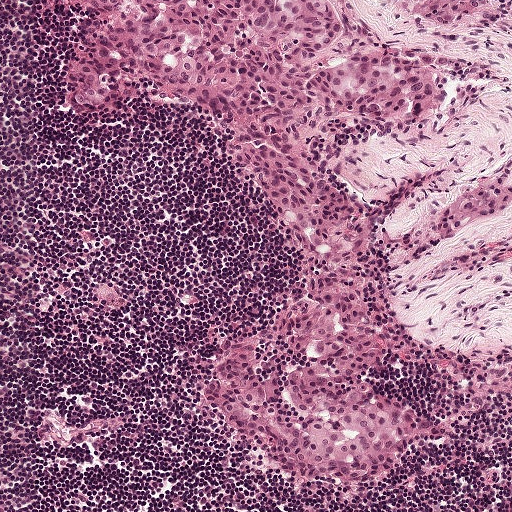
H&E-stained section of a sentinel lymph node (breast cancer), from a whole-slide image, viewed at about 10×: the field is about 0.5 mm across.
Outlines of three tumour regions, largest first (closed clockwise paths, crop pixels): region 1: (337, 0), (374, 49), (439, 83), (438, 105), (416, 117), (324, 126), (390, 332), (366, 383), (425, 427), (404, 468), (324, 493), (204, 419), (204, 378), (292, 310), (300, 272), (274, 210), (200, 116), (63, 112), (69, 51), (91, 27), (82, 1); region 2: (506, 167), (511, 177), (511, 204), (488, 218), (461, 241), (435, 240), (431, 237), (428, 227), (436, 208), (449, 197), (490, 172); region 3: (406, 0), (488, 0), (485, 7), (478, 13), (438, 30), (431, 30), (416, 22), (408, 11).
About 35% of the image area is annotated as tumour.